Question: 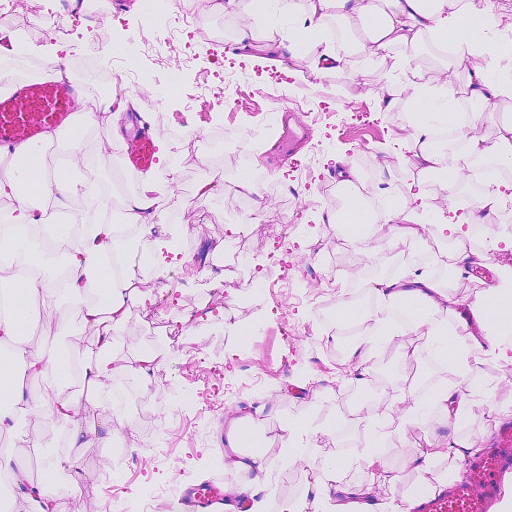
At roughly what magnification is this field shown?

Choices:
 (A) about 10×
 (B) about 20×
 (C) about 5×
 (D) about 2.5×
 (E) about 40×

Answer: (A) about 10×
A 0.46-mm field of an H&E-stained sentinel lymph node from a breast-cancer patient (whole-slide image), shown at about 10×.